Image:
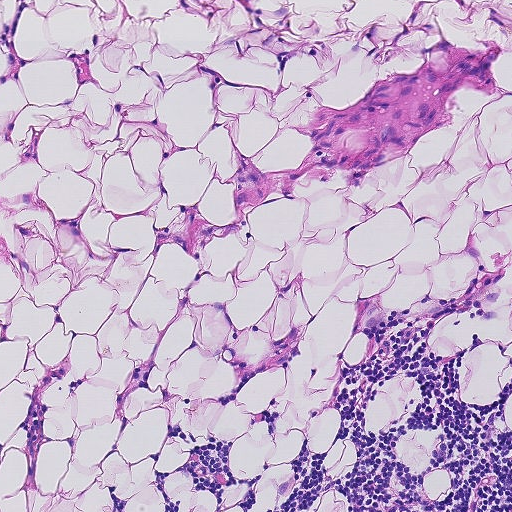
Lymph node section stained with H&E, from a whole-slide image of a breast-cancer sentinel node. Magnification about 10×, about 0.46 mm across the frame.
Question:
Is there metastatic carcinoma in this field?
Answer:
No: no metastatic tumour is outlined anywhere in this field.